Image:
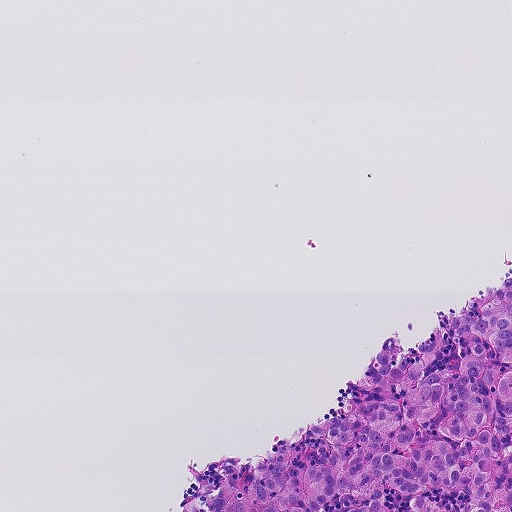
H&E-stained section of a sentinel lymph node (breast cancer), from a whole-slide image, viewed at about 10×: the field is about 0.46 mm across.
Question:
Describe where the metastatic carcinoma lies in this crop.
Answer:
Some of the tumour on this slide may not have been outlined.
Metastatic tumour outline, simplified to 17 points and listed clockwise in crop pixels (x, y): (511, 267), (511, 511), (188, 511), (197, 488), (224, 460), (262, 467), (284, 436), (336, 412), (393, 334), (402, 350), (391, 367), (432, 330), (442, 346), (422, 377), (446, 374), (456, 362), (456, 314).
About 15% of the image area is annotated as tumour.